H&E-stained section of a sentinel lymph node (breast cancer), from a whole-slide image, viewed at about 2.5×: the field is about 1.9 mm across.
Image:
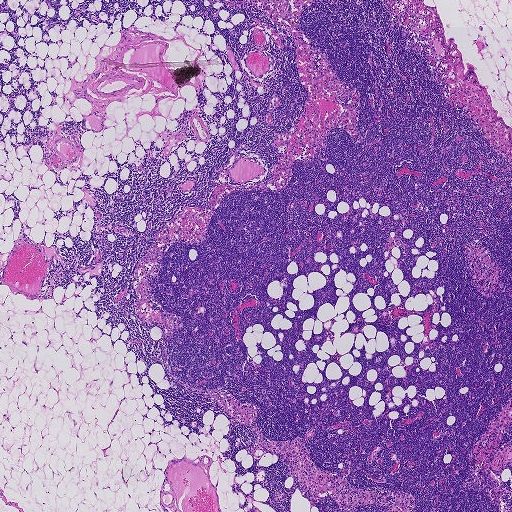
Question:
Is any metastatic breast cancer visible in this crop?
Answer:
No. No metastatic tumour is outlined in this field.